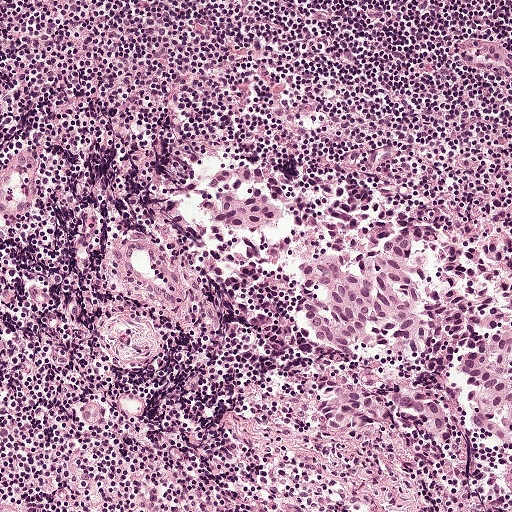
This is a crop of a whole-slide image: an H&E-stained breast-cancer sentinel lymph node section at roughly 10× magnification (the crop spans about 0.5 mm).
Boundaries of two metastatic tumour regions, simplified and listed clockwise, largest first: region 1: (222, 164), (288, 166), (328, 192), (461, 219), (511, 246), (511, 455), (468, 402), (467, 368), (442, 379), (387, 348), (356, 360), (334, 352), (306, 332), (297, 276), (223, 252), (195, 198); region 2: (341, 380), (354, 380), (376, 390), (430, 393), (448, 405), (449, 416), (445, 432), (438, 438), (432, 438), (398, 420), (363, 422), (354, 426), (327, 425), (322, 417), (320, 405), (326, 398), (336, 392).
The annotated tumour makes up about 20% of the crop.